Question: 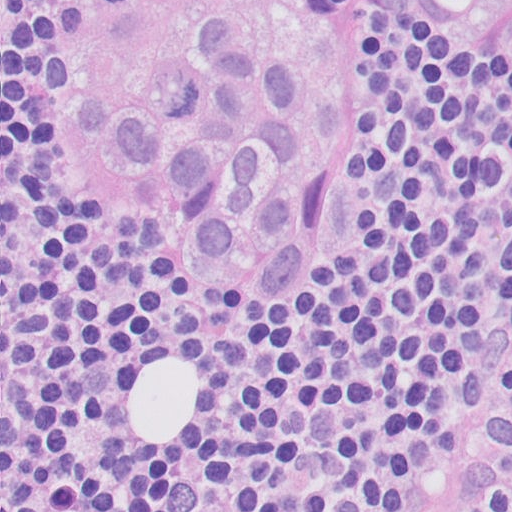
About what magnification does this crop show?

Choices:
 (A) about 5×
 (B) about 40×
 (C) about 10×
 (D) about 20×
 (E) about 2.5×

Answer: (B) about 40×
Lymph node section stained with H&E, from a whole-slide image of a breast-cancer sentinel node. Magnification about 40×, about 0.13 mm across the frame.
Two metastatic tumour regions, each outlined as a closed clockwise path in crop pixels (x, y), largest first: region 1: (99, 0), (334, 0), (357, 85), (350, 188), (321, 297), (269, 316), (215, 305), (142, 226), (91, 211), (51, 176), (37, 125); region 2: (378, 0), (511, 0), (511, 84), (503, 86), (450, 72), (405, 44).
The annotated tumour makes up about 35% of the crop.